Lymph node section stained with H&E, from a whole-slide image of a breast-cancer sentinel node. Magnification about 2.5×, about 2.0 mm across the frame.
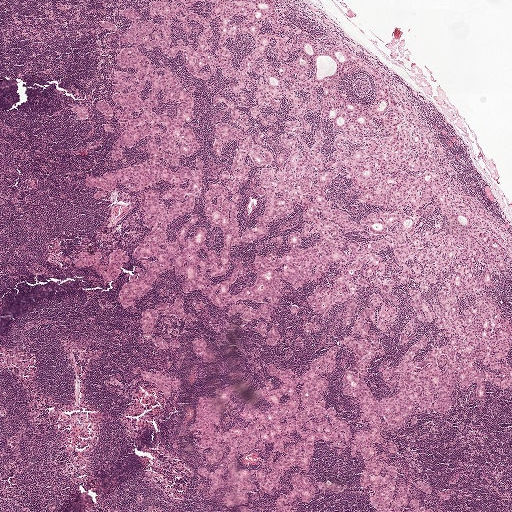
Outlines of the eight largest metastatic tumour regions, each a closed clockwise path in crop pixels (x, y), largest first: region 1: (288, 0), (401, 90), (511, 238), (511, 390), (374, 450), (432, 511), (322, 442), (342, 492), (274, 511), (269, 444), (236, 460), (254, 511), (207, 494), (196, 400), (245, 426), (267, 365), (343, 344), (371, 431), (374, 289), (131, 313), (140, 198), (173, 188), (116, 183), (92, 199), (124, 47), (194, 103), (206, 260), (224, 239), (203, 195), (226, 184), (206, 167), (239, 142), (212, 123), (242, 131), (118, 10); region 2: (121, 248), (127, 253), (127, 260), (126, 263), (122, 262), (117, 278), (108, 281), (103, 279), (92, 266), (83, 268), (77, 266), (73, 262), (81, 251), (93, 253), (95, 251), (101, 255), (101, 258), (98, 261), (102, 264), (108, 262), (111, 251); region 3: (174, 300), (179, 300), (183, 315), (165, 324), (161, 314), (156, 314), (154, 330), (146, 333), (143, 332), (139, 322), (142, 310), (152, 308), (158, 303), (170, 304); region 4: (141, 369), (153, 374), (158, 371), (170, 380), (178, 379), (178, 388), (170, 390), (169, 397), (164, 398), (154, 384), (145, 381), (140, 377), (139, 371); region 5: (199, 338), (203, 341), (206, 344), (205, 348), (215, 354), (215, 361), (210, 363), (194, 354), (191, 346), (192, 340); region 6: (263, 322), (267, 325), (267, 333), (272, 327), (276, 328), (277, 335), (276, 341), (273, 344), (269, 344), (266, 342), (266, 336), (257, 333), (256, 326), (257, 323); region 7: (307, 322), (312, 322), (318, 324), (321, 327), (316, 332), (311, 334), (308, 334), (304, 334), (303, 331), (304, 327); region 8: (74, 105), (84, 107), (88, 113), (88, 117), (84, 118), (77, 118), (69, 109).
Region 1 encloses 18 non-tumour holes totalling about 10% of its area.
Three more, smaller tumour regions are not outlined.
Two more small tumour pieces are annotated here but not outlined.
The annotated tumour makes up about 40% of the crop.